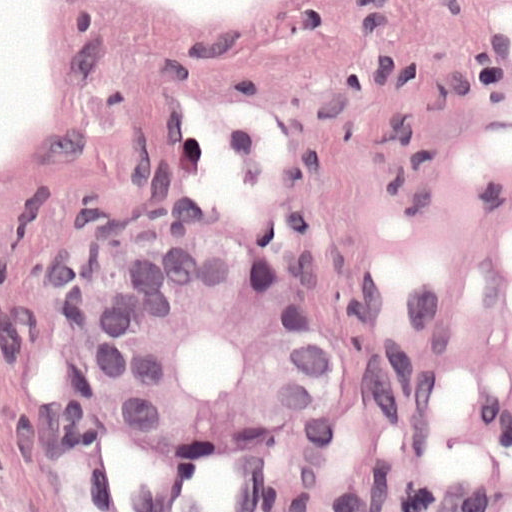
This is a crop of a whole-slide image: an H&E-stained breast-cancer sentinel lymph node section at roughly 40× magnification (the crop spans about 0.12 mm).
Metastatic tumour outline, simplified to 8 points and listed clockwise in crop pixels (x, y): (157, 194), (226, 208), (321, 280), (342, 395), (263, 477), (140, 458), (56, 375), (62, 260).
About 25% of this field is tumour.